Question: 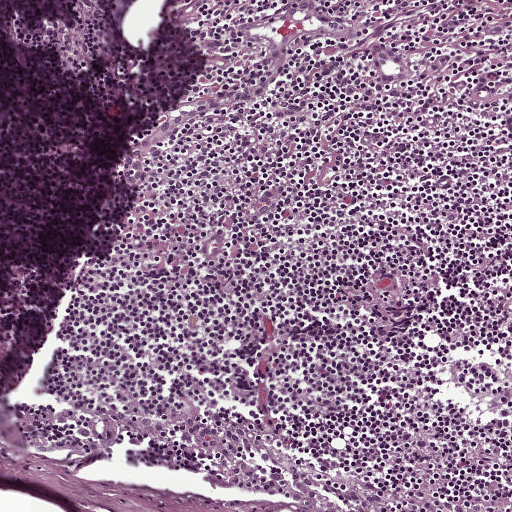
At roughly what magnification is this field shown?

Choices:
 (A) about 10×
 (B) about 2.5×
 (C) about 5×
 (D) about 20×
 (E) about 40×

Answer: (A) about 10×
H&E-stained section of a sentinel lymph node (breast cancer), from a whole-slide image, viewed at about 10×: the field is about 0.5 mm across.